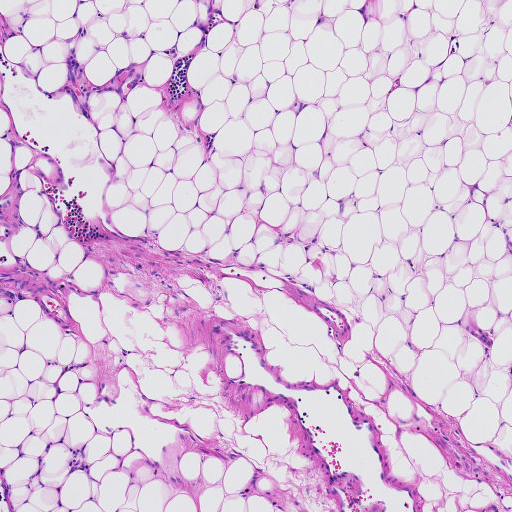
Lymph node section stained with H&E, from a whole-slide image of a breast-cancer sentinel node. Magnification about 5×, about 0.93 mm across the frame.